Image:
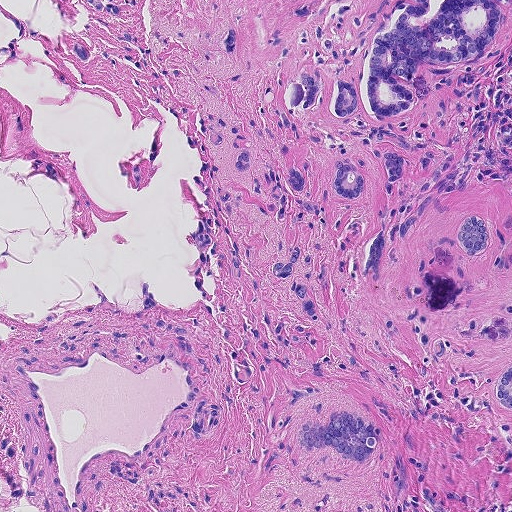
H&E-stained section of a sentinel lymph node (breast cancer), from a whole-slide image, viewed at about 10×: the field is about 0.46 mm across.
Question:
Show where the tumour is in this image.
Answer:
Seven metastatic tumour regions, each outlined as a closed clockwise path in crop pixels (x, y), largest first: region 1: (511, 0), (511, 34), (455, 81), (422, 126), (436, 151), (432, 168), (465, 186), (394, 248), (378, 286), (360, 284), (358, 266), (380, 215), (378, 175), (354, 201), (326, 182), (292, 193), (287, 176), (324, 138), (321, 112), (284, 115), (274, 98), (278, 79), (307, 54), (279, 6); region 2: (344, 409), (374, 421), (381, 428), (372, 458), (365, 464), (355, 466), (328, 451), (316, 451), (306, 454), (297, 448), (294, 438), (295, 428), (302, 420), (312, 419), (320, 426), (334, 412); region 3: (511, 213), (511, 254), (507, 252), (488, 256), (470, 256), (458, 242), (457, 224), (472, 214), (490, 218); region 4: (290, 246), (308, 251), (312, 270), (310, 289), (318, 323), (316, 323), (290, 297), (268, 268), (272, 254); region 5: (511, 353), (511, 417), (502, 412), (487, 400), (482, 382), (494, 367); region 6: (422, 486), (427, 487), (432, 496), (440, 503), (446, 511), (428, 511), (425, 506), (422, 496); region 7: (83, 0), (106, 0), (110, 5), (100, 13).
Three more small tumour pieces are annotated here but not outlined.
About 20% of the image area is annotated as tumour.